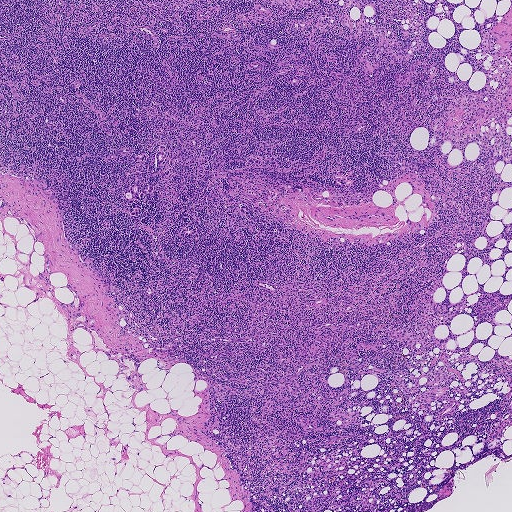
Lymph node section stained with H&E, from a whole-slide image of a breast-cancer sentinel node. Magnification about 2.5×, about 1.9 mm across the frame.
Outlines of seven tumour regions, largest first (closed clockwise paths, crop pixels): region 1: (175, 131), (179, 132), (182, 138), (188, 140), (180, 160), (169, 166), (175, 170), (173, 173), (164, 178), (160, 178), (159, 175), (151, 177), (150, 174), (156, 167), (155, 156), (159, 147), (161, 144), (168, 147), (174, 143), (177, 145), (174, 151), (181, 149), (181, 145), (173, 134); region 2: (137, 179), (140, 181), (140, 187), (144, 187), (154, 182), (151, 193), (144, 195), (130, 203), (124, 200), (123, 192), (129, 190), (130, 187), (133, 185); region 3: (337, 168), (347, 173), (354, 172), (356, 183), (346, 188), (336, 187), (334, 184), (331, 172), (334, 169); region 4: (268, 154), (281, 161), (283, 164), (281, 166), (274, 168), (266, 168), (255, 165), (245, 164), (251, 156), (254, 155), (262, 157); region 5: (296, 75), (300, 76), (301, 79), (301, 83), (298, 85), (294, 85), (288, 82), (286, 78), (289, 76); region 6: (195, 227), (196, 231), (194, 234), (191, 235), (184, 235), (181, 233), (181, 231), (184, 228); region 7: (146, 153), (148, 159), (148, 162), (145, 163), (132, 157).
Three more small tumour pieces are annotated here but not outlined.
Under 5% of the image area is annotated as tumour.